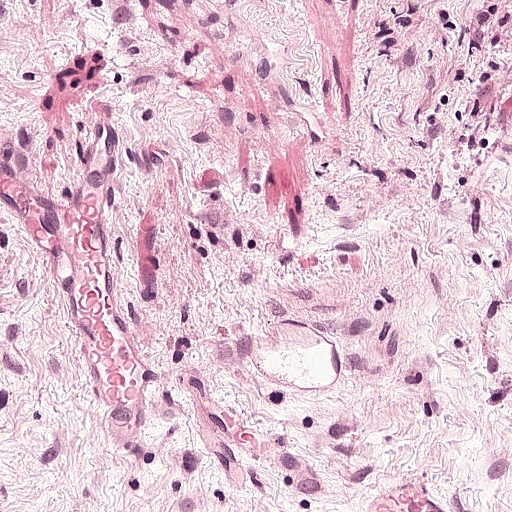
Lymph node section stained with H&E, from a whole-slide image of a breast-cancer sentinel node. Magnification about 20×, about 0.25 mm across the frame.
Tumour region outline (a closed clockwise path, crop pixels): (0, 0), (511, 0), (511, 24), (478, 58), (356, 108), (310, 152), (176, 224), (64, 255), (0, 255).
About 30% of this field is tumour.